Question: 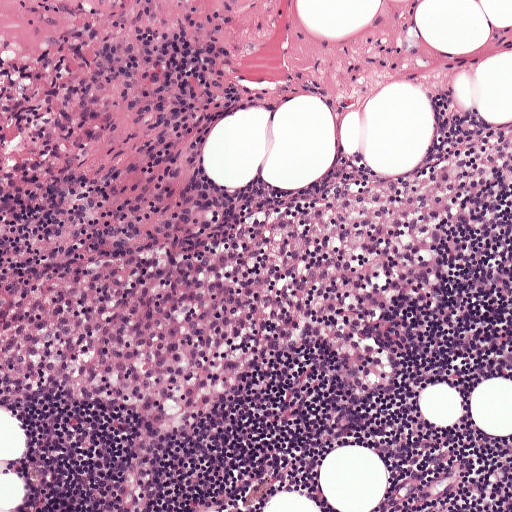
Which magnification is this H&E lymph node field most likely shown at?

Choices:
 (A) about 10×
 (B) about 40×
 (C) about 2.5×
 (D) about 20×
 (E) about 5×

Answer: (A) about 10×
H&E-stained section of a sentinel lymph node (breast cancer), from a whole-slide image, viewed at about 10×: the field is about 0.5 mm across.